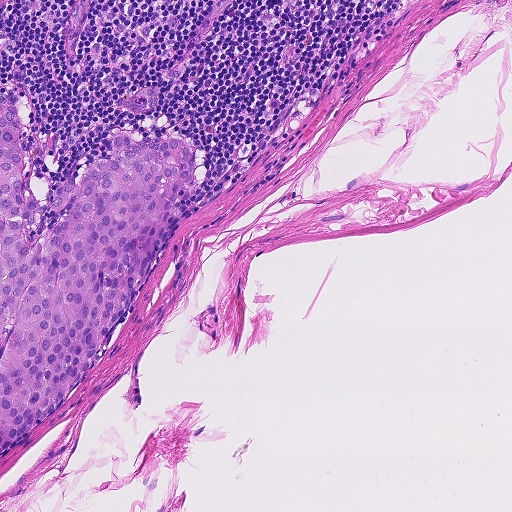
A 0.46-mm field of an H&E-stained sentinel lymph node from a breast-cancer patient (whole-slide image), shown at about 10×.
This field holds annotated metastatic tumour.
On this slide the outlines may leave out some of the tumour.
Tumour region outline (a closed clockwise path, crop pixels): (0, 92), (17, 112), (25, 190), (36, 200), (29, 244), (68, 208), (54, 212), (60, 183), (74, 182), (116, 136), (178, 138), (199, 160), (156, 260), (86, 375), (68, 402), (4, 458).
The annotated tumour makes up about 15% of the crop.